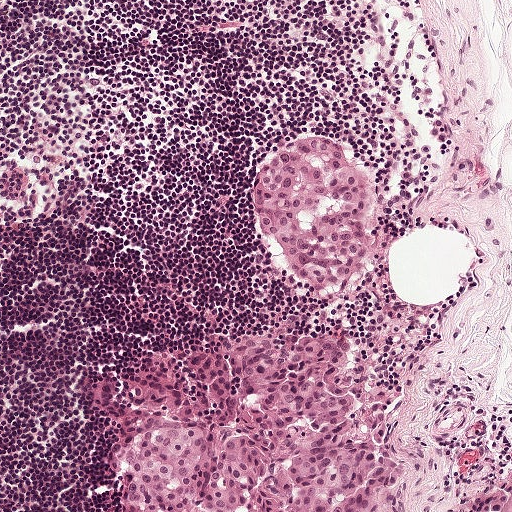
A 0.5-mm field of an H&E-stained sentinel lymph node from a breast-cancer patient (whole-slide image), shown at about 10×.
Outlines of three tumour regions, largest first (closed clockwise paths, crop pixels): region 1: (268, 330), (328, 339), (406, 470), (390, 511), (118, 511), (108, 460), (120, 426), (153, 388), (190, 390), (198, 361); region 2: (305, 136), (318, 139), (352, 154), (364, 174), (377, 204), (377, 220), (360, 275), (350, 286), (330, 292), (302, 289), (266, 246), (253, 216), (251, 185), (264, 158); region 3: (506, 476), (511, 480), (511, 511), (466, 511), (474, 496), (495, 481).
The annotated tumour makes up about 20% of the crop.